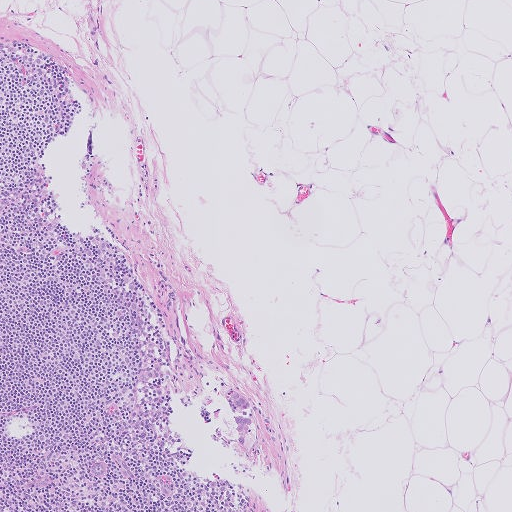
A 1.0-mm field of an H&E-stained sentinel lymph node from a breast-cancer patient (whole-slide image), shown at about 5×.
Boundaries of two metastatic tumour regions, simplified and listed clockwise, largest first: region 1: (235, 417), (249, 417), (251, 419), (251, 423), (248, 425), (247, 432), (245, 434), (244, 444), (240, 443), (238, 440), (236, 430), (236, 423), (234, 420); region 2: (229, 391), (236, 391), (245, 399), (250, 406), (246, 410), (247, 414), (243, 415), (241, 410), (237, 410), (230, 398).
Under 5% of the image area is annotated as tumour.